Image:
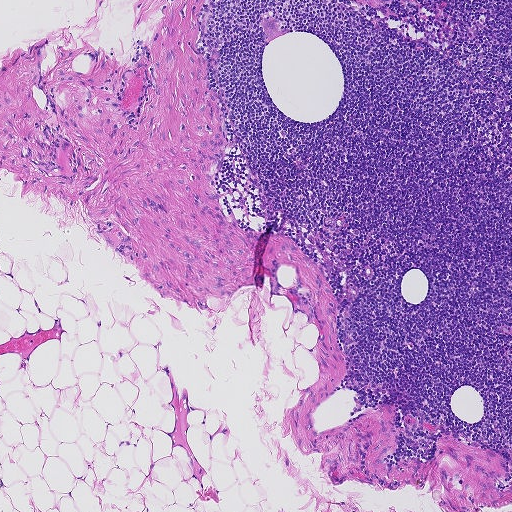
A 0.93-mm field of an H&E-stained sentinel lymph node from a breast-cancer patient (whole-slide image), shown at about 5×.
Question:
Does this lymph node field contain metastatic tumour?
Answer:
No, this field holds no outlined metastasis.